Question: 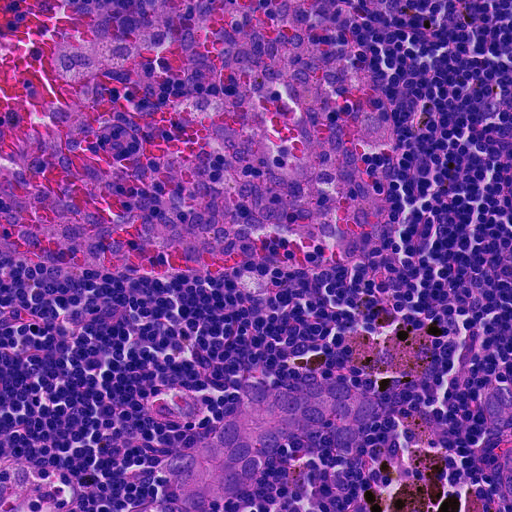
At roughly what magnification is this field shown?

Choices:
 (A) about 40×
 (B) about 2.5×
 (C) about 10×
 (D) about 20×
 (E) about 5×

Answer: (D) about 20×
A 0.23-mm field of an H&E-stained sentinel lymph node from a breast-cancer patient (whole-slide image), shown at about 20×.
Outlines of two tumour regions, largest first (closed clockwise paths, crop pixels): region 1: (311, 376), (370, 388), (379, 405), (376, 424), (364, 442), (347, 453), (310, 434), (240, 496), (202, 510), (183, 507), (158, 477), (164, 458), (232, 414), (238, 394), (252, 380), (292, 384); region 2: (500, 382), (511, 382), (511, 442), (496, 452), (488, 435), (485, 416), (486, 396).
About 5% of this field is tumour.
Question: 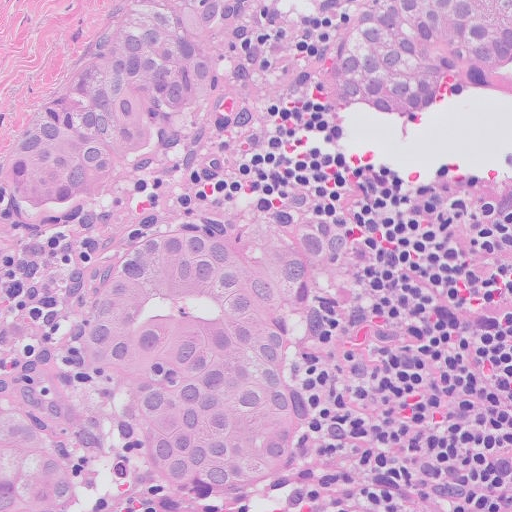
At roughly what magnification is this field shown?

Choices:
 (A) about 20×
 (B) about 40×
 (C) about 10×
 (D) about 2.5×
 (E) about 5×

Answer: (A) about 20×
Lymph node section stained with H&E, from a whole-slide image of a breast-cancer sentinel node. Magnification about 20×, about 0.26 mm across the frame.
Two metastatic tumour regions, each outlined as a closed clockwise path in crop pixels (x, y), largest first: region 1: (250, 194), (314, 210), (339, 229), (362, 288), (322, 371), (327, 428), (290, 473), (237, 502), (0, 511), (0, 362), (105, 251), (162, 220); region 2: (511, 0), (511, 69), (396, 118), (334, 114), (314, 92), (311, 62), (333, 4), (249, 92), (95, 199), (66, 208), (10, 200), (8, 142), (122, 2).
The annotated tumour makes up about 55% of the crop.
Question: 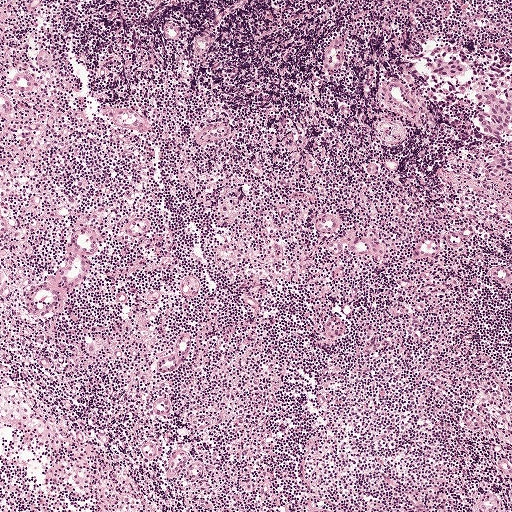
At roughly what magnification is this field shown?

Choices:
 (A) about 20×
 (B) about 40×
 (C) about 2.5×
 (D) about 10×
 (E) about 5×

Answer: (E) about 5×
This is a crop of a whole-slide image: an H&E-stained breast-cancer sentinel lymph node section at roughly 5× magnification (the crop spans about 1 mm).
Boundaries of two metastatic tumour regions, simplified and listed clockwise, largest first: region 1: (436, 44), (469, 45), (489, 58), (511, 62), (511, 138), (501, 141), (480, 130), (476, 118), (474, 100), (467, 96), (441, 91), (434, 85), (423, 60), (430, 48); region 2: (496, 152), (503, 152), (511, 156), (511, 173), (492, 175), (487, 172), (486, 165), (489, 161), (494, 158).
Tumour covers under 5% of the frame.
Question: 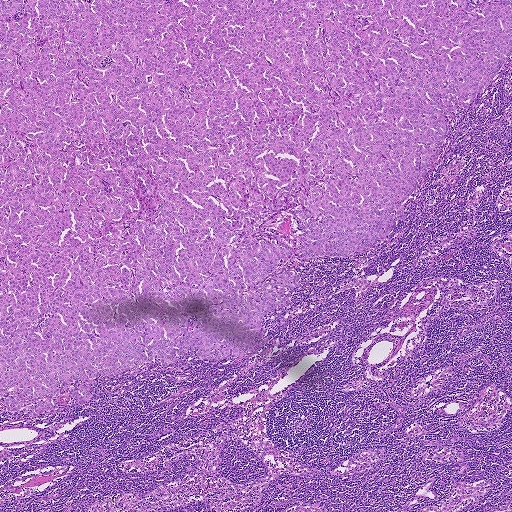
At roughly what magnification is this field shown?

Choices:
 (A) about 40×
 (B) about 10×
 (C) about 20×
 (D) about 2.5×
 (E) about 5×

Answer: (D) about 2.5×
This is a crop of a whole-slide image: an H&E-stained breast-cancer sentinel lymph node section at roughly 2.5× magnification (the crop spans about 1.9 mm).
Metastatic tumour is annotated in this field.
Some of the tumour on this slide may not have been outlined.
The outlined metastatic tumour's edge, as a closed clockwise path of 21 points: (0, 0), (511, 0), (509, 59), (447, 115), (440, 153), (394, 227), (359, 254), (276, 268), (302, 285), (262, 319), (258, 351), (211, 361), (192, 349), (73, 380), (71, 390), (93, 388), (87, 402), (61, 389), (56, 410), (29, 418), (2, 392).
About 55% of the image area is annotated as tumour.